This is a crop of a whole-slide image: an H&E-stained breast-cancer sentinel lymph node section at roughly 5× magnification (the crop spans about 1 mm).
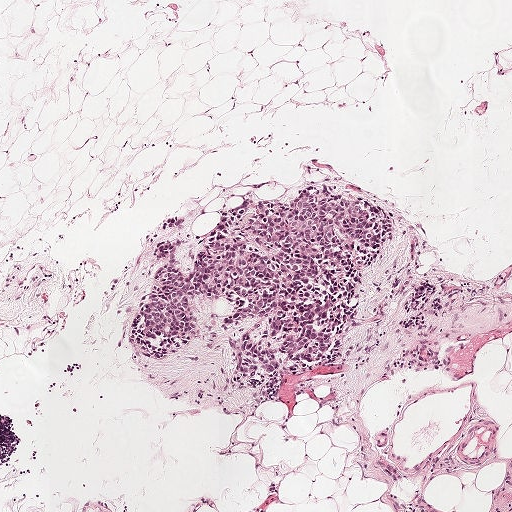
Metastatic tumour outline, simplified to 24 points and listed clockwise in crop pixels (x, y): (321, 185), (381, 205), (390, 240), (360, 274), (338, 347), (244, 376), (230, 347), (257, 322), (220, 328), (232, 308), (195, 294), (204, 324), (193, 340), (164, 358), (132, 341), (159, 259), (151, 248), (171, 235), (156, 218), (182, 213), (176, 252), (192, 269), (215, 217), (248, 200).
About 10% of the image area is annotated as tumour.